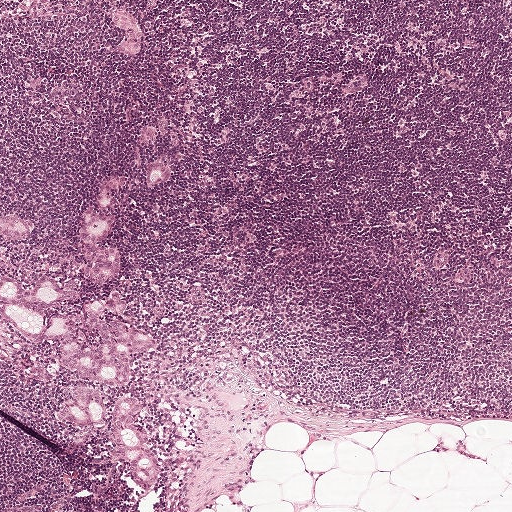
A 1-mm field of an H&E-stained sentinel lymph node from a breast-cancer patient (whole-slide image), shown at about 5×.
Question: Does this lymph node field contain metastatic tumour?
Answer: Yes.
Six metastatic tumour regions, each outlined as a closed clockwise path in crop pixels (x, y), largest first: region 1: (0, 278), (15, 283), (47, 278), (61, 284), (75, 282), (76, 293), (63, 306), (63, 314), (81, 309), (88, 301), (101, 300), (119, 291), (127, 302), (121, 319), (148, 329), (155, 344), (133, 367), (127, 383), (101, 387), (63, 368), (55, 345), (31, 343), (0, 312); region 2: (85, 383), (96, 390), (100, 395), (102, 410), (108, 415), (120, 396), (128, 394), (140, 400), (133, 428), (156, 451), (162, 465), (161, 477), (152, 490), (142, 491), (136, 486), (113, 448), (106, 426), (74, 426), (54, 416), (62, 392); region 3: (94, 206), (98, 214), (110, 217), (113, 222), (113, 228), (106, 235), (105, 242), (116, 243), (121, 251), (121, 264), (116, 277), (102, 284), (91, 283), (82, 277), (84, 247), (77, 229), (80, 213), (85, 207), (96, 213), (87, 207); region 4: (121, 5), (128, 7), (138, 21), (142, 36), (142, 51), (138, 56), (126, 53), (116, 46), (122, 36), (122, 32), (119, 27), (110, 21), (114, 9); region 5: (11, 213), (25, 218), (32, 232), (31, 238), (25, 243), (11, 243), (0, 236), (0, 216); region 6: (152, 161), (163, 162), (174, 171), (174, 178), (157, 186), (145, 186), (143, 179), (143, 169).
About 5% of the image area is annotated as tumour.